Question: 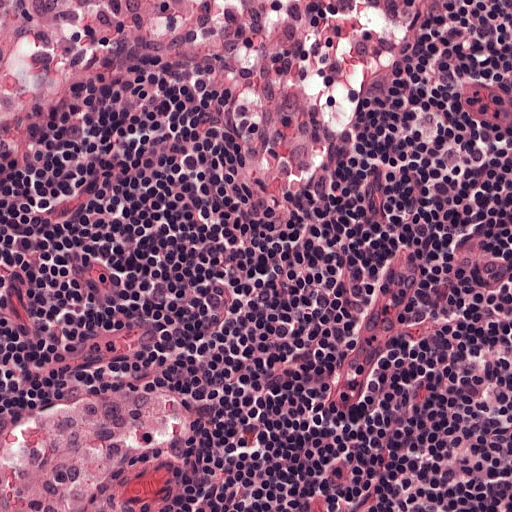
At roughly what magnification is this field shown?

Choices:
 (A) about 20×
 (B) about 2.5×
 (C) about 5×
 (D) about 10×
 (E) about 40×

Answer: (A) about 20×
Lymph node section stained with H&E, from a whole-slide image of a breast-cancer sentinel node. Magnification about 20×, about 0.25 mm across the frame.